H&E-stained section of a sentinel lymph node (breast cancer), from a whole-slide image, viewed at about 10×: the field is about 0.5 mm across.
Image:
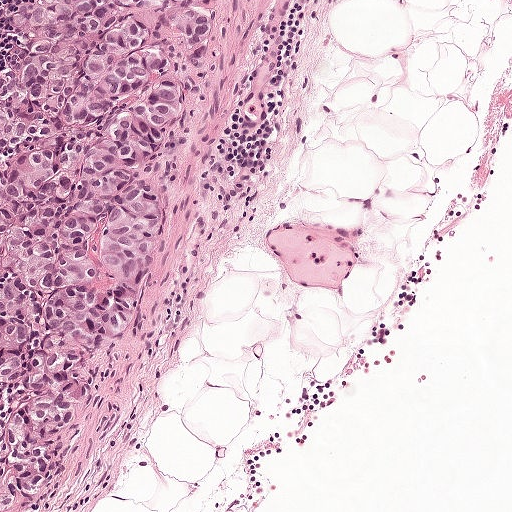
Question:
Does this lymph node field contain metastatic tumour?
Answer:
Yes.
One metastatic tumour region; its boundary, reduced to 13 corners and listed clockwise: (34, 0), (219, 0), (179, 176), (130, 304), (84, 376), (65, 462), (39, 510), (0, 511), (2, 454), (18, 411), (0, 390), (0, 60), (14, 13).
About 25% of this field is tumour.